A 0.23-mm field of an H&E-stained sentinel lymph node from a breast-cancer patient (whole-slide image), shown at about 20×.
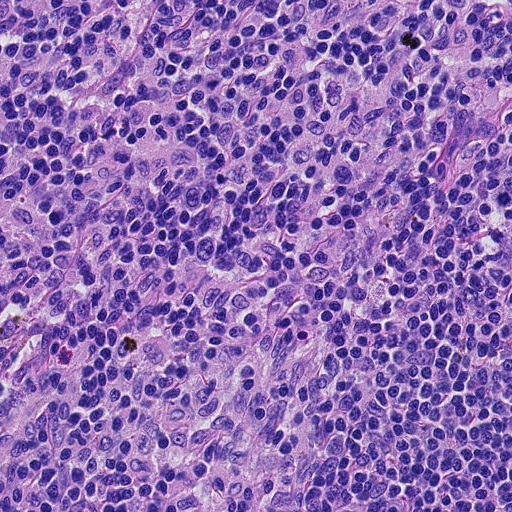
Question: Does this lymph node field contain metastatic tumour?
Answer: No, this field holds no outlined metastasis.